Question: 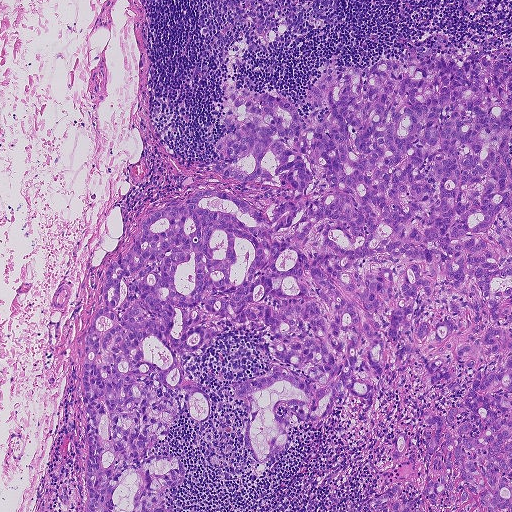
H&E-stained section of a sentinel lymph node (breast cancer), from a whole-slide image, viewed at about 5×: the field is about 0.93 mm across.
Estimate the proportion of this field that is metastatic tumour.

Choices:
 (A) none: no tumour is outlined
 (B) about 25% to 45%
 (C) about 5% or less
 (D) about 50% or more
 (E) about 10% to 20%

Answer: (D) about 50% or more
About 65% of the field is tumour.
Metastatic tumour outline, simplified to 22 points and listed clockwise in crop pixels (x, y): (449, 54), (459, 66), (477, 54), (511, 69), (511, 511), (84, 511), (82, 347), (105, 304), (104, 272), (130, 250), (144, 215), (199, 190), (268, 206), (209, 164), (229, 134), (220, 116), (227, 78), (242, 90), (273, 89), (303, 117), (327, 58), (367, 68).